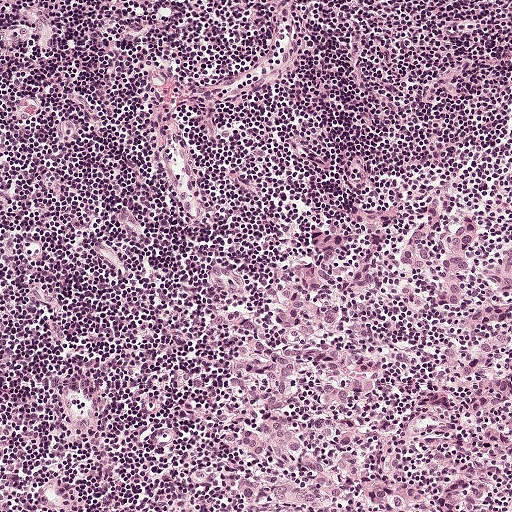
Lymph node section stained with H&E, from a whole-slide image of a breast-cancer sentinel node. Magnification about 10×, about 0.5 mm across the frame.
Tumour region outline (a closed clockwise path, crop pixels): (479, 209), (491, 221), (489, 282), (511, 244), (511, 511), (243, 511), (251, 458), (215, 315), (249, 315), (284, 343), (291, 264), (334, 252), (366, 270), (401, 258), (425, 210).
The annotated tumour makes up about 25% of the crop.